A 2.0-mm field of an H&E-stained sentinel lymph node from a breast-cancer patient (whole-slide image), shown at about 2.5×.
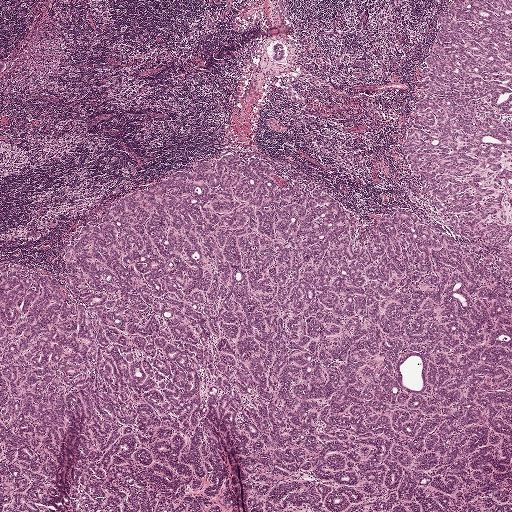
Outlines of two tumour regions, largest first (closed clockwise paths, crop pixels): region 1: (451, 0), (511, 0), (511, 511), (250, 511), (242, 466), (218, 427), (239, 511), (0, 511), (0, 260), (62, 277), (62, 248), (109, 203), (235, 150), (345, 205), (352, 249), (364, 223), (396, 209), (471, 241), (446, 228), (402, 142); region 2: (280, 41), (285, 46), (285, 52), (284, 59), (282, 61), (277, 61), (274, 61), (271, 60), (270, 56), (271, 48), (274, 43).
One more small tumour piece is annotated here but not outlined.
About 70% of the image area is annotated as tumour.